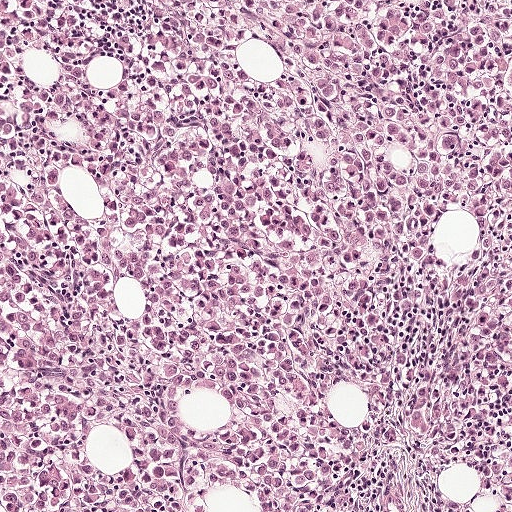
This is a crop of a whole-slide image: an H&E-stained breast-cancer sentinel lymph node section at roughly 10× magnification (the crop spans about 0.5 mm).
This field holds annotated metastatic tumour.
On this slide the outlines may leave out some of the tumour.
Boundaries of two metastatic tumour regions, simplified and listed clockwise, largest first: region 1: (187, 125), (257, 166), (318, 283), (316, 472), (305, 511), (0, 511), (0, 140), (92, 150); region 2: (511, 0), (511, 420), (450, 383), (388, 308), (300, 151), (245, 2).
About 70% of the image area is annotated as tumour.